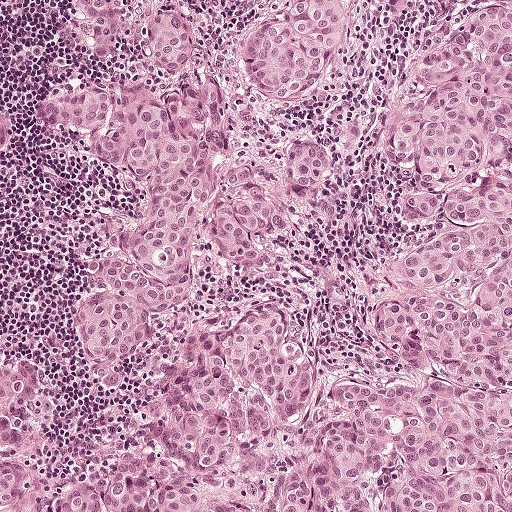
This is a crop of a whole-slide image: an H&E-stained breast-cancer sentinel lymph node section at roughly 10× magnification (the crop spans about 0.5 mm).
Metastatic tumour is annotated in this field.
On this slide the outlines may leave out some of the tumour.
Outlines of two tumour regions, largest first (closed clockwise paths, crop pixels): region 1: (187, 0), (232, 60), (272, 0), (362, 0), (254, 112), (328, 150), (298, 235), (348, 265), (393, 241), (389, 174), (316, 111), (387, 104), (454, 0), (511, 0), (511, 511), (0, 511), (3, 368), (52, 369), (78, 468), (105, 437), (97, 191), (38, 115), (71, 4); region 2: (0, 103), (6, 110), (8, 114), (11, 116), (13, 121), (12, 140), (8, 146), (8, 148), (6, 148), (6, 152), (3, 154), (0, 159).
About 80% of the image area is annotated as tumour.